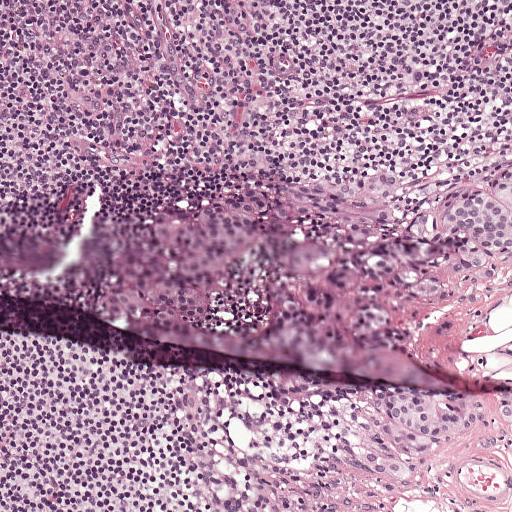
This is a crop of a whole-slide image: an H&E-stained breast-cancer sentinel lymph node section at roughly 10× magnification (the crop spans about 0.5 mm).
Outlines of four tumour regions, largest first (closed clockwise paths, crop pixels): region 1: (396, 172), (392, 226), (358, 233), (322, 217), (288, 224), (244, 248), (200, 326), (111, 322), (89, 308), (98, 263), (130, 232), (248, 186); region 2: (511, 165), (511, 268), (473, 289), (416, 305), (394, 296), (386, 270), (398, 242), (452, 183); region 3: (399, 382), (432, 382), (511, 400), (511, 429), (487, 422), (411, 495), (363, 484), (330, 452); region 4: (368, 305), (396, 310), (396, 326), (376, 334), (356, 336), (346, 328), (349, 310).
About 20% of the image area is annotated as tumour.